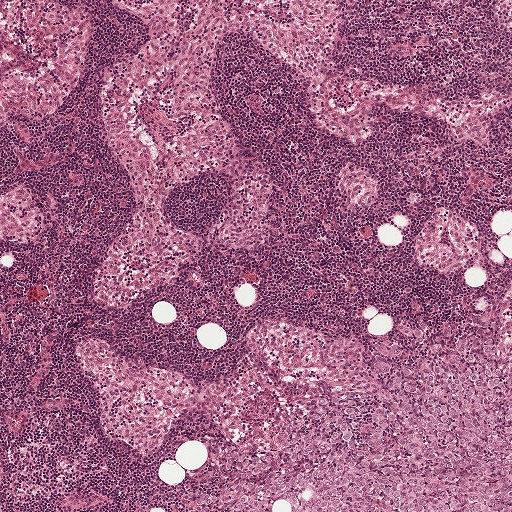
Lymph node section stained with H&E, from a whole-slide image of a breast-cancer sentinel node. Magnification about 5×, about 1 mm across the frame.
One metastatic tumour region; its boundary, reduced to 19 corners and listed clockwise: (488, 312), (511, 377), (511, 511), (190, 511), (222, 485), (228, 446), (259, 448), (305, 428), (309, 398), (324, 390), (383, 391), (367, 344), (378, 333), (408, 343), (421, 321), (428, 326), (426, 355), (445, 363), (466, 314).
The annotated tumour makes up about 15% of the crop.